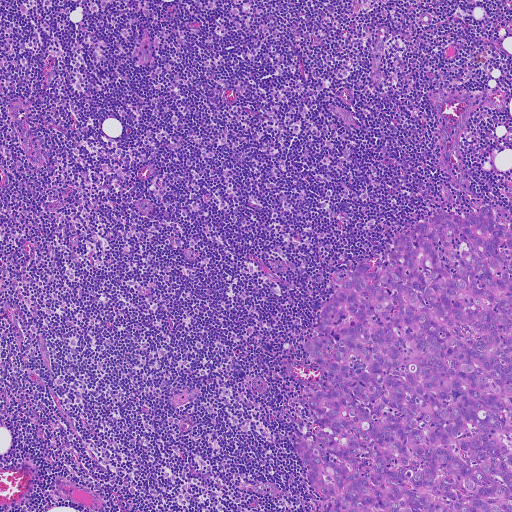
H&E-stained section of a sentinel lymph node (breast cancer), from a whole-slide image, viewed at about 5×: the field is about 0.93 mm across.
Tumour region outline (a closed clockwise path, crop pixels): (484, 203), (501, 226), (511, 221), (511, 511), (323, 511), (295, 445), (312, 442), (320, 427), (306, 400), (323, 370), (303, 344), (318, 333), (322, 313), (361, 262), (368, 272), (382, 270), (395, 238), (436, 211), (465, 218).
About 20% of this field is tumour.